H&E-stained section of a sentinel lymph node (breast cancer), from a whole-slide image, viewed at about 20×: the field is about 0.25 mm across.
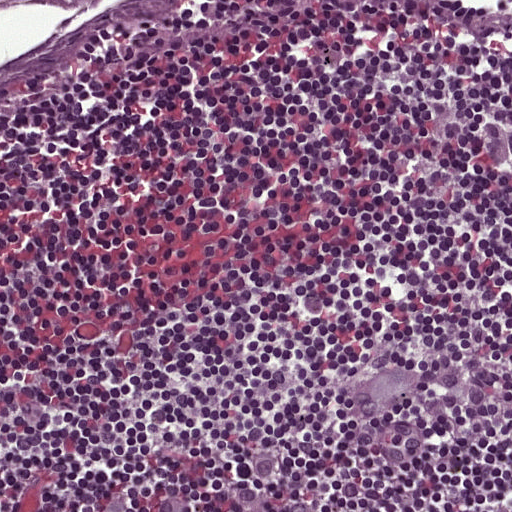
One metastatic tumour region; its boundary, reduced to 12 corners and listed clockwise: (434, 364), (482, 380), (493, 398), (481, 415), (453, 393), (415, 390), (397, 408), (357, 422), (336, 411), (348, 390), (373, 378), (400, 368).
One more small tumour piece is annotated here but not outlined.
Under 5% of this field is tumour.